This is a crop of a whole-slide image: an H&E-stained breast-cancer sentinel lymph node section at roughly 2.5× magnification (the crop spans about 2.0 mm).
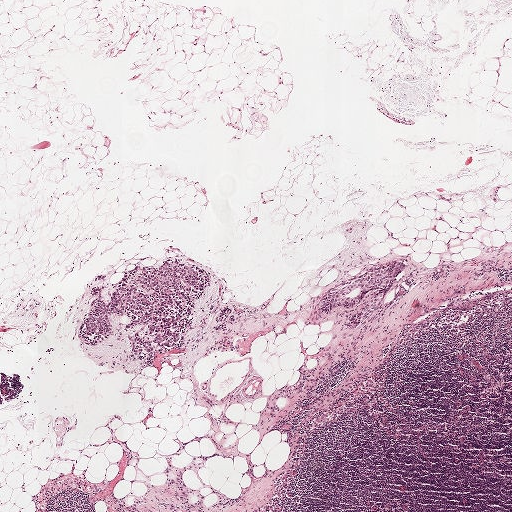
Boundaries of two metastatic tumour regions, simplified and listed clockwise, largest first: region 1: (174, 258), (204, 268), (209, 286), (194, 303), (182, 340), (136, 354), (129, 340), (142, 327), (123, 330), (130, 320), (111, 313), (116, 328), (110, 336), (95, 345), (80, 336), (93, 296), (89, 290), (99, 283), (91, 275), (104, 272), (101, 292), (109, 301), (121, 275), (137, 266); region 2: (399, 261), (407, 262), (408, 266), (393, 279), (383, 303), (360, 325), (346, 328), (344, 323), (378, 294), (377, 289), (367, 291), (356, 306), (348, 311), (335, 311), (327, 316), (318, 312), (319, 301), (329, 290), (344, 285), (382, 265).
The annotated tumour makes up about 5% of the crop.